This is a crop of a whole-slide image: an H&E-stained breast-cancer sentinel lymph node section at roughly 20× magnification (the crop spans about 0.25 mm).
Question: 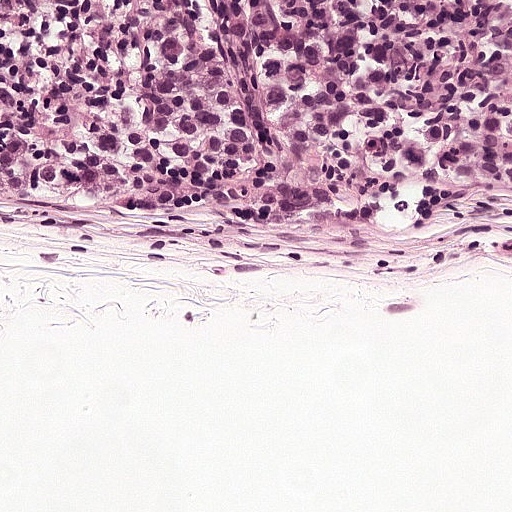
About how much of this crop is taken up by metastatic carcinoma?

Choices:
 (A) about 5% or less
 (B) none: no tumour is outlined
 (C) about 10% to 20%
 (D) about 25% to 45%
 (E) about 50% or more

Answer: (D) about 25% to 45%
About 45% of the field is tumour.
The outlined metastatic tumour's edge, as a closed clockwise path of 4 points: (0, 0), (511, 0), (511, 243), (1, 212).